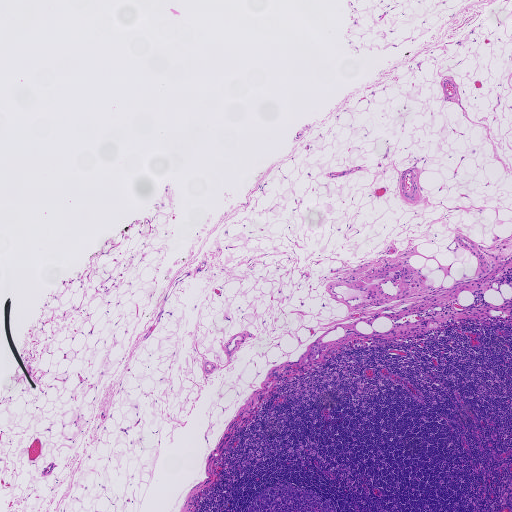
H&E-stained section of a sentinel lymph node (breast cancer), from a whole-slide image, viewed at about 2.5×: the field is about 1.9 mm across.
Tumour region outline (a closed clockwise path, crop pixels): (323, 343), (329, 344), (326, 350), (320, 352), (316, 359), (310, 360), (307, 360), (306, 356), (309, 350), (309, 347).
Under 5% of the image area is annotated as tumour.